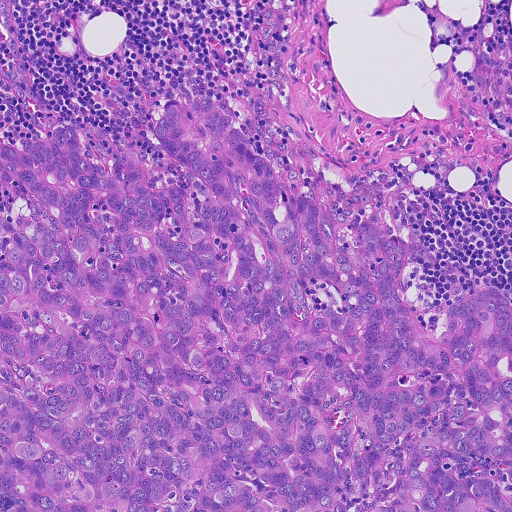
This is a crop of a whole-slide image: an H&E-stained breast-cancer sentinel lymph node section at roughly 10× magnification (the crop spans about 0.46 mm).
Metastatic tumour outline, simplified to 23 points and listed clockwise in crop pixels (x, y): (173, 100), (215, 104), (282, 184), (323, 204), (360, 267), (354, 229), (392, 236), (425, 326), (452, 300), (451, 273), (467, 294), (506, 298), (511, 511), (0, 511), (0, 138), (24, 149), (62, 120), (96, 167), (109, 174), (135, 150), (156, 189), (186, 189), (154, 125).
The annotated tumour makes up about 60% of the crop.